Question: 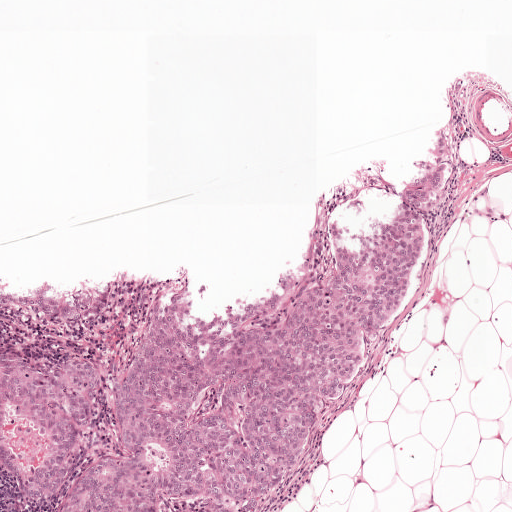
A 1-mm field of an H&E-stained sentinel lymph node from a breast-cancer patient (whole-slide image), shown at about 5×.
Estimate the proportion of this field that is metastatic tumour.

Choices:
 (A) about 50% or more
 (B) about 10% to 20%
 (C) none: no tumour is outlined
 (D) about 25% to 45%
 (E) about 5% or less

Answer: (D) about 25% to 45%
About 30% of the field is tumour.
Boundaries of three metastatic tumour regions, simplified and listed clockwise, largest first: region 1: (444, 131), (430, 249), (412, 292), (311, 457), (266, 508), (57, 511), (76, 479), (112, 452), (118, 366), (177, 283), (200, 280), (215, 314), (318, 267), (344, 204), (366, 197), (372, 218), (392, 208); region 2: (0, 350), (91, 360), (103, 380), (101, 403), (60, 486), (44, 502), (22, 502), (2, 490); region 3: (117, 281), (106, 307), (69, 318), (34, 317), (0, 307), (0, 287), (42, 282).